Question: 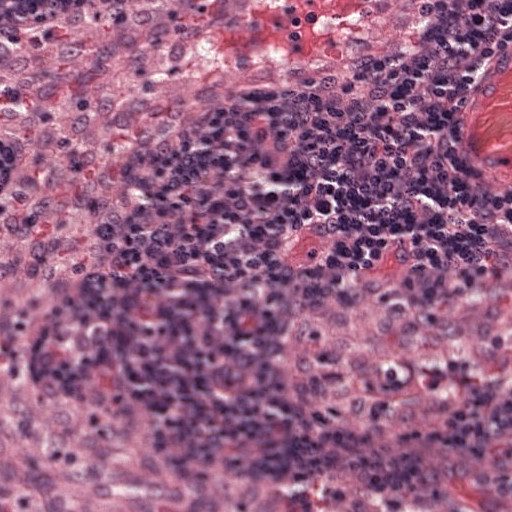
About what magnification does this crop show?

Choices:
 (A) about 40×
 (B) about 5×
 (C) about 10×
 (D) about 20×
 (E) about 2.5×

Answer: (D) about 20×
This is a crop of a whole-slide image: an H&E-stained breast-cancer sentinel lymph node section at roughly 20× magnification (the crop spans about 0.25 mm).